Question: 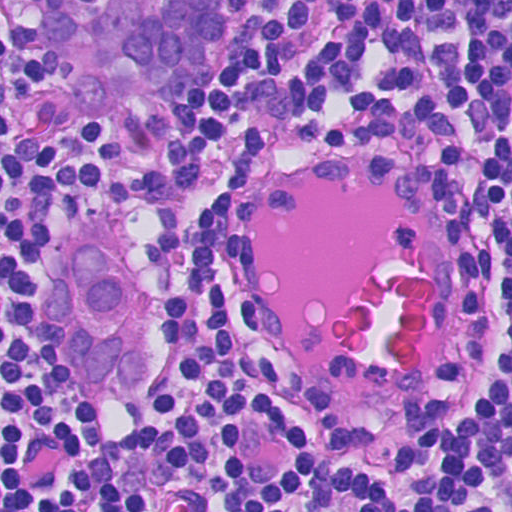
At roughly what magnification is this field shown?

Choices:
 (A) about 20×
 (B) about 5×
 (C) about 2.5×
 (D) about 10×
 (E) about 40×

Answer: (E) about 40×
Lymph node section stained with H&E, from a whole-slide image of a breast-cancer sentinel node. Magnification about 40×, about 0.12 mm across the frame.
Two metastatic tumour regions, each outlined as a closed clockwise path in crop pixels (x, y), largest first: region 1: (33, 0), (235, 0), (215, 78), (186, 96), (89, 112), (37, 32); region 2: (80, 228), (103, 228), (159, 299), (154, 341), (160, 371), (140, 400), (106, 395), (35, 343), (31, 290).
Tumour covers about 15% of the frame.